Question: 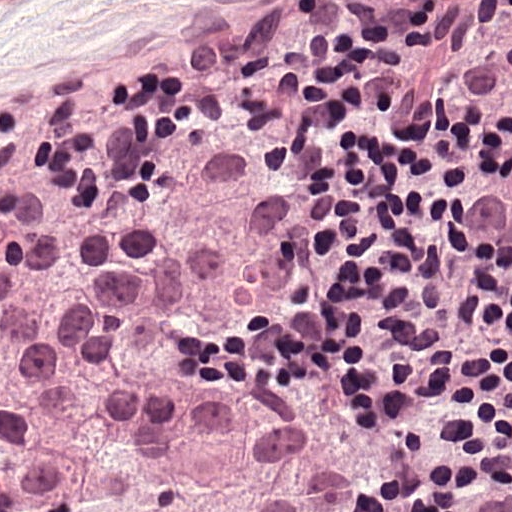
About what magnification does this crop show?

Choices:
 (A) about 10×
 (B) about 5×
 (C) about 2.5×
 (D) about 20×
 (E) about 40×

Answer: (E) about 40×
H&E-stained section of a sentinel lymph node (breast cancer), from a whole-slide image, viewed at about 40×: the field is about 0.12 mm across.
This field holds annotated metastatic tumour.
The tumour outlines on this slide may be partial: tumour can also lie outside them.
Boundaries of four metastatic tumour regions, simplified and listed clockwise, largest first: region 1: (294, 131), (329, 212), (324, 286), (179, 356), (208, 385), (324, 370), (336, 410), (412, 450), (359, 511), (8, 511), (0, 184), (36, 165), (65, 202), (140, 200), (180, 133); region 2: (511, 2), (511, 117), (468, 125), (427, 78), (449, 37), (473, 12); region 3: (511, 146), (511, 237), (477, 255), (449, 243), (458, 195); region 4: (511, 466), (511, 511), (462, 511), (477, 496).
The annotated tumour makes up about 45% of the crop.